Question: 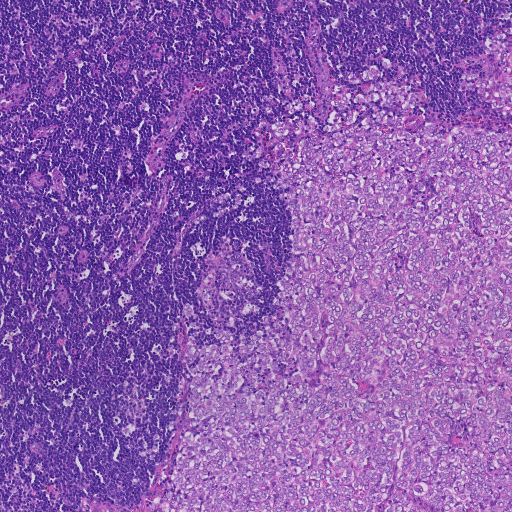
About what magnification does this crop show?

Choices:
 (A) about 20×
 (B) about 10×
 (C) about 2.5×
 (D) about 5×
 (E) about 40×

Answer: (D) about 5×
A 0.93-mm field of an H&E-stained sentinel lymph node from a breast-cancer patient (whole-slide image), shown at about 5×.
Five metastatic tumour regions, each outlined as a closed clockwise path in crop pixels (x, y), largest first: region 1: (270, 51), (296, 118), (322, 132), (348, 115), (336, 93), (364, 91), (383, 58), (417, 79), (412, 132), (432, 122), (511, 137), (511, 511), (163, 511), (190, 406), (188, 336), (218, 346), (209, 327), (261, 328), (278, 304), (291, 212), (248, 150), (284, 99); region 2: (506, 32), (510, 38), (511, 38), (511, 111), (500, 111), (492, 108), (477, 92), (464, 88), (463, 74), (464, 72), (478, 71), (480, 75), (487, 78), (502, 74), (502, 67), (486, 50), (486, 43), (491, 38); region 3: (223, 192), (230, 193), (243, 198), (241, 204), (237, 210), (230, 211), (224, 215), (215, 217), (213, 214), (219, 209), (232, 205), (233, 198), (221, 203), (214, 204), (213, 201), (216, 194); region 4: (183, 303), (191, 303), (193, 306), (194, 320), (194, 327), (192, 327), (182, 313); region 5: (172, 336), (176, 337), (176, 339), (172, 344), (174, 346), (175, 351), (172, 353), (167, 350), (168, 340).
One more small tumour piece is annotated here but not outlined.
The annotated tumour makes up about 45% of the crop.